Question: 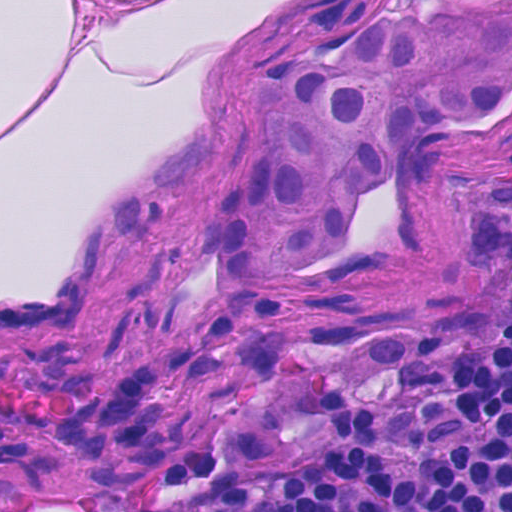
About what magnification does this crop show?

Choices:
 (A) about 2.5×
 (B) about 5×
 (C) about 20×
 (D) about 10×
 (E) about 40×

Answer: (E) about 40×
This is a crop of a whole-slide image: an H&E-stained breast-cancer sentinel lymph node section at roughly 40× magnification (the crop spans about 0.12 mm).
One metastatic tumour region; its boundary, reduced to 14 corners and listed clockwise: (511, 2), (511, 111), (483, 131), (448, 131), (415, 155), (342, 254), (247, 288), (208, 280), (195, 259), (192, 219), (240, 117), (243, 64), (351, 38), (375, 16).
About 20% of the image area is annotated as tumour.